Question: 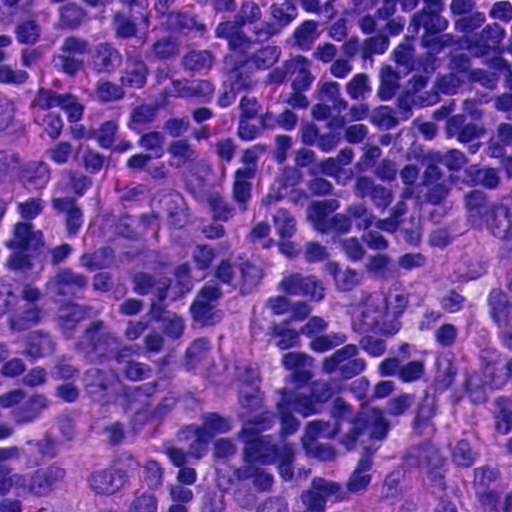
About what magnification does this crop show?

Choices:
 (A) about 10×
 (B) about 5×
 (C) about 2.5×
 (D) about 40×
 (E) about 20×

Answer: (D) about 40×
H&E-stained section of a sentinel lymph node (breast cancer), from a whole-slide image, viewed at about 40×: the field is about 0.12 mm across.
Boundaries of three metastatic tumour regions, simplified and listed clockwise, largest first: region 1: (464, 317), (511, 375), (511, 511), (26, 511), (15, 465), (32, 426), (75, 392), (162, 439), (303, 478), (351, 472), (384, 452), (433, 356); region 2: (209, 153), (218, 187), (218, 223), (200, 253), (136, 292), (98, 289), (78, 258), (84, 221), (138, 162); region 3: (0, 75), (25, 96), (40, 128), (59, 157), (43, 189), (15, 211), (0, 247).
About 25% of the image area is annotated as tumour.